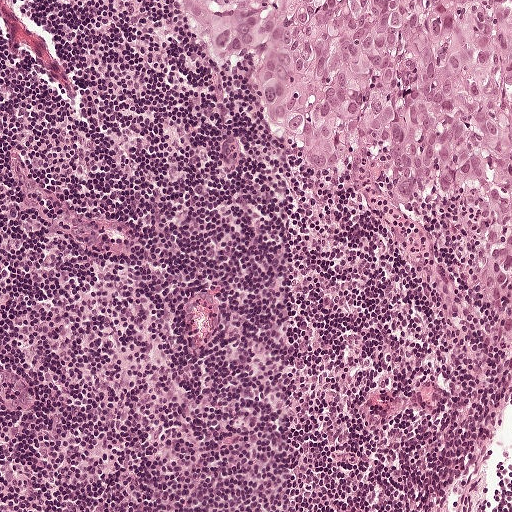
H&E-stained section of a sentinel lymph node (breast cancer), from a whole-slide image, viewed at about 10×: the field is about 0.5 mm across.
This field holds annotated metastatic tumour.
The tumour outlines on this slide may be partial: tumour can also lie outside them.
Metastatic tumour outline, simplified to 10 points and listed clockwise in crop pixels (x, y): (157, 0), (511, 0), (511, 339), (483, 206), (462, 218), (422, 216), (388, 195), (375, 154), (310, 175), (260, 98).
About 20% of the image area is annotated as tumour.